Question: 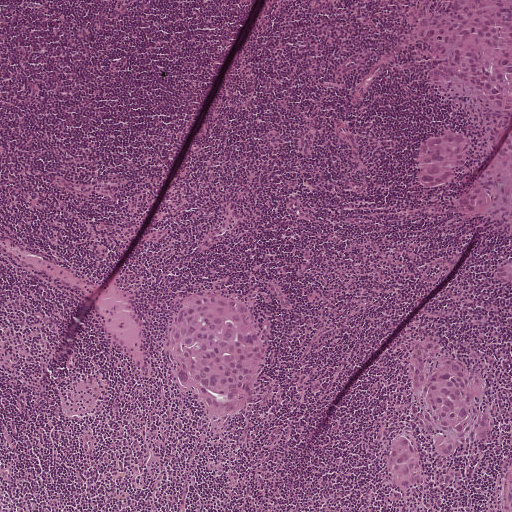
About what magnification does this crop show?

Choices:
 (A) about 40×
 (B) about 20×
 (C) about 5×
 (D) about 10×
 (E) about 2.5×

Answer: (C) about 5×
A 1-mm field of an H&E-stained sentinel lymph node from a breast-cancer patient (whole-slide image), shown at about 5×.
Boundaries of four metastatic tumour regions, simplified and listed clockwise, largest first: region 1: (422, 0), (511, 0), (511, 233), (452, 210), (453, 192), (480, 165), (483, 146), (465, 157), (442, 186), (423, 188), (413, 173), (413, 155), (422, 138), (458, 130), (474, 140), (491, 132), (491, 114), (436, 99), (415, 67), (399, 57), (392, 39), (395, 21); region 2: (214, 287), (236, 296), (253, 313), (268, 331), (273, 354), (256, 400), (236, 414), (214, 421), (194, 409), (164, 372), (160, 348), (164, 323), (177, 302); region 3: (430, 339), (458, 354), (482, 376), (493, 408), (493, 425), (485, 440), (470, 444), (460, 460), (444, 460), (430, 453), (420, 439), (416, 423), (419, 406), (412, 391), (407, 358), (413, 343); region 4: (405, 433), (415, 447), (422, 462), (425, 478), (416, 491), (400, 491), (388, 479), (381, 463), (395, 434).
About 15% of this field is tumour.